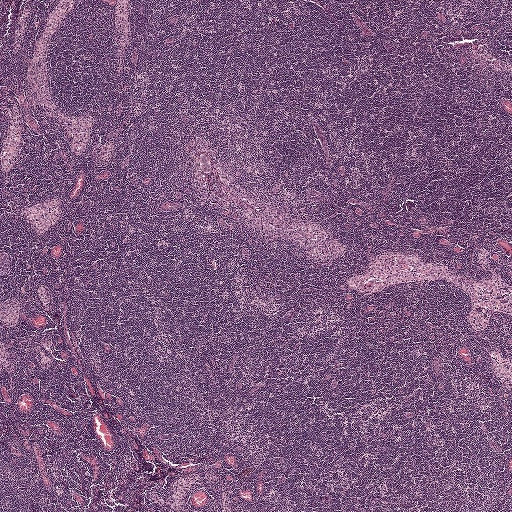
A 2.0-mm field of an H&E-stained sentinel lymph node from a breast-cancer patient (whole-slide image), shown at about 2.5×.
Question: Outline the metastatic carcinoma in this image, as closed paths of (x, y) pixel coordinates.
Answer: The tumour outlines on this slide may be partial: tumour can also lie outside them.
Metastatic tumour outline, simplified to 9 points and listed clockwise in crop pixels (x, y): (200, 154), (204, 154), (208, 158), (210, 165), (210, 170), (208, 171), (201, 170), (197, 165), (197, 159).
The annotated tumour makes up under 5% of the crop.